Question: 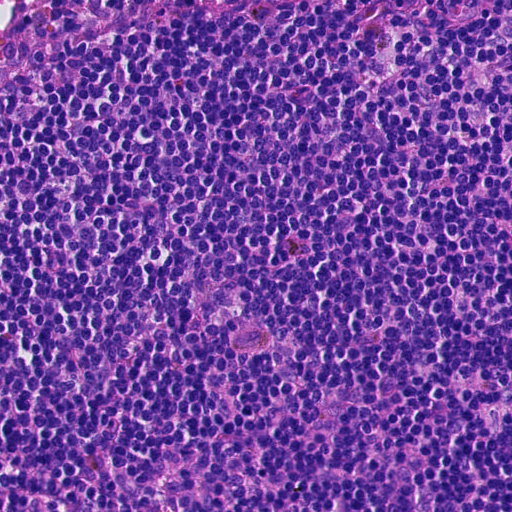
About what magnification does this crop show?

Choices:
 (A) about 10×
 (B) about 20×
 (C) about 5×
 (D) about 2.5×
 (E) about 40×

Answer: (B) about 20×
Lymph node section stained with H&E, from a whole-slide image of a breast-cancer sentinel node. Magnification about 20×, about 0.23 mm across the frame.